This is a crop of a whole-slide image: an H&E-stained breast-cancer sentinel lymph node section at roughly 20× magnification (the crop spans about 0.25 mm).
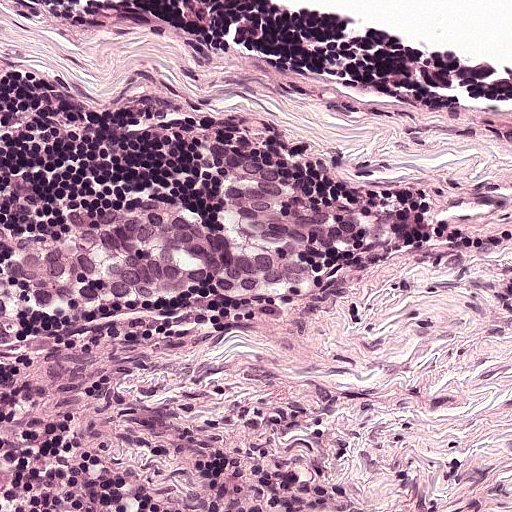
This field holds annotated metastatic tumour.
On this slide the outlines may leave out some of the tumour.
Tumour region outline (a closed clockwise path, crop pixels): (278, 180), (366, 224), (368, 233), (322, 246), (322, 272), (298, 288), (224, 288), (196, 279), (101, 308), (26, 310), (0, 326), (0, 258), (27, 232), (58, 224), (76, 206), (115, 210), (174, 200), (218, 222), (226, 218), (222, 185).
The annotated tumour makes up about 10% of the crop.